Question: 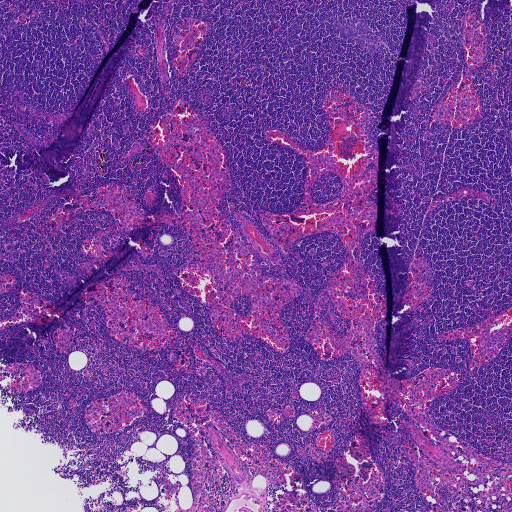
At roughly what magnification is this field shown?

Choices:
 (A) about 40×
 (B) about 20×
 (C) about 10×
 (D) about 5×
 (E) about 2.5×

Answer: (E) about 2.5×
This is a crop of a whole-slide image: an H&E-stained breast-cancer sentinel lymph node section at roughly 2.5× magnification (the crop spans about 1.9 mm).